Question: 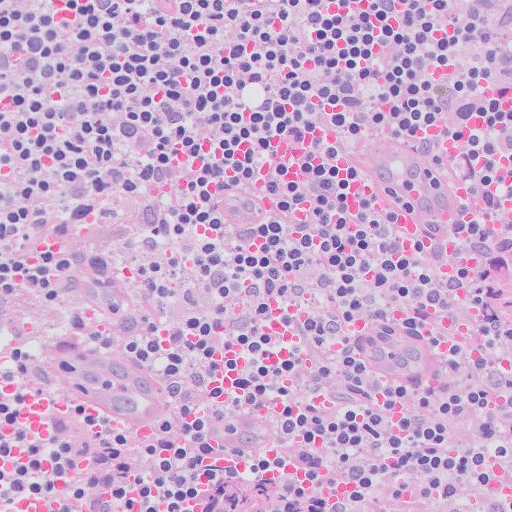
Which magnification is this H&E lymph node field most likely shown at?

Choices:
 (A) about 2.5×
 (B) about 5×
 (C) about 40×
 (D) about 10×
 (E) about 20×

Answer: (E) about 20×
This is a crop of a whole-slide image: an H&E-stained breast-cancer sentinel lymph node section at roughly 20× magnification (the crop spans about 0.26 mm).